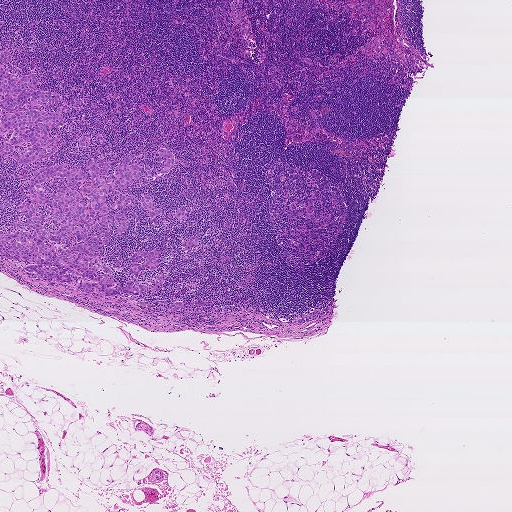
This is a crop of a whole-slide image: an H&E-stained breast-cancer sentinel lymph node section at roughly 2.5× magnification (the crop spans about 1.9 mm).
Outlines of five tumour regions, largest first (closed clockwise paths, crop pixels): region 1: (135, 154), (139, 182), (113, 189), (107, 204), (148, 194), (163, 214), (152, 218), (134, 200), (130, 228), (117, 234), (112, 225), (93, 265), (102, 273), (110, 266), (125, 287), (126, 277), (135, 281), (133, 253), (161, 247), (160, 264), (135, 279), (163, 282), (142, 295), (99, 295), (35, 281), (22, 267), (35, 263), (6, 258), (0, 230), (33, 230), (14, 207), (33, 171), (66, 162), (86, 174), (82, 186), (91, 176), (85, 160), (112, 161), (105, 177); region 2: (0, 64), (16, 76), (16, 81), (30, 73), (38, 81), (32, 90), (60, 96), (53, 105), (24, 105), (15, 111), (51, 112), (69, 101), (81, 101), (66, 107), (59, 125), (48, 129), (48, 136), (59, 133), (58, 143), (65, 143), (53, 156), (26, 165), (20, 165), (12, 157), (30, 150), (30, 142), (13, 145), (11, 156), (0, 151), (0, 145), (7, 144), (13, 131), (0, 134), (0, 116), (5, 111), (0, 108); region 3: (165, 149), (170, 150), (173, 155), (173, 161), (172, 167), (169, 171), (164, 173), (158, 173), (163, 167), (164, 162), (166, 161), (166, 158), (163, 157), (158, 154), (158, 150); region 4: (197, 299), (209, 301), (214, 303), (210, 307), (198, 307), (193, 305), (192, 303), (190, 303), (193, 302); region 5: (197, 236), (198, 237), (198, 243), (194, 246), (188, 249), (182, 249), (188, 239), (191, 238), (193, 239).
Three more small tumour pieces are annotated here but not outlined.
Tumour covers about 5% of the frame.